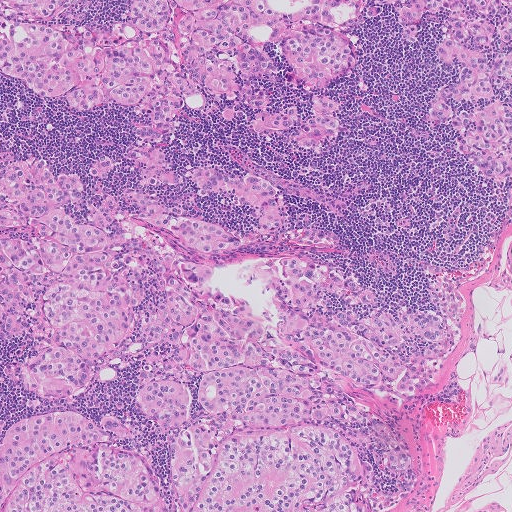
Lymph node section stained with H&E, from a whole-slide image of a breast-cancer sentinel node. Magnification about 5×, about 1.0 mm across the frame.
Four metastatic tumour regions, each outlined as a closed clockwise path in crop pixels (x, y), largest first: region 1: (0, 147), (360, 268), (371, 293), (398, 301), (440, 266), (462, 316), (436, 305), (458, 355), (372, 414), (400, 462), (372, 467), (374, 511), (172, 511), (163, 445), (131, 397), (133, 340), (78, 398), (18, 389), (2, 365), (15, 339), (0, 342); region 2: (0, 0), (360, 0), (358, 44), (335, 97), (338, 124), (317, 143), (289, 144), (235, 124), (180, 140), (199, 159), (284, 194), (295, 222), (269, 231), (196, 190), (114, 183), (91, 166), (116, 155), (138, 172), (128, 145), (131, 117), (0, 87); region 3: (370, 0), (511, 0), (511, 202), (497, 202), (464, 155), (419, 120), (435, 66), (424, 40), (396, 46), (385, 20), (358, 17); region 4: (26, 411), (85, 411), (140, 424), (141, 452), (152, 477), (158, 511), (0, 511), (0, 432).
About 70% of this field is tumour.